Question: 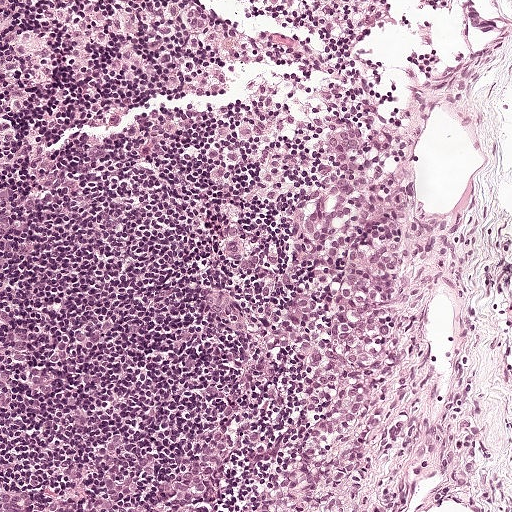
This is a crop of a whole-slide image: an H&E-stained breast-cancer sentinel lymph node section at roughly 10× magnification (the crop spans about 0.5 mm).
About how much of this crop is taken up by metastatic carcinoma?

Choices:
 (A) about 25% to 45%
 (B) about 5% or less
 (C) none: no tumour is outlined
 (D) about 10% to 20%
 (E) about 50% or more

Answer: (D) about 10% to 20%
About 20% of the field is tumour.
Tumour region outline (a closed clockwise path, crop pixels): (348, 112), (418, 146), (436, 183), (403, 340), (353, 452), (307, 511), (0, 511), (0, 482), (42, 475), (124, 438), (190, 450), (225, 437), (258, 408), (304, 315), (322, 150).